Question: 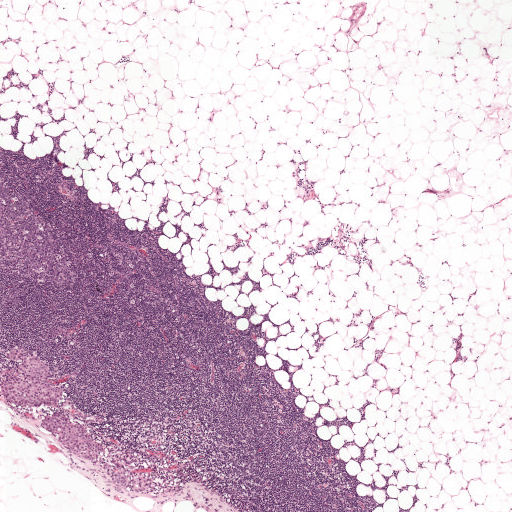
About what magnification does this crop show?

Choices:
 (A) about 2.5×
 (B) about 5×
 (C) about 40×
 (D) about 10×
 (E) about 20×

Answer: (A) about 2.5×
H&E-stained section of a sentinel lymph node (breast cancer), from a whole-slide image, viewed at about 2.5×: the field is about 2.0 mm across.
Boundaries of three metastatic tumour regions, simplified and listed clockwise, largest first: region 1: (16, 343), (29, 346), (48, 365), (61, 387), (62, 393), (59, 405), (47, 410), (15, 406), (5, 398), (1, 380), (6, 376), (17, 374), (19, 361), (7, 360), (3, 354), (5, 348), (10, 344); region 2: (59, 412), (72, 417), (89, 428), (104, 442), (106, 448), (104, 454), (94, 461), (87, 461), (64, 449), (41, 426), (41, 420), (45, 416); region 3: (116, 471), (128, 472), (130, 478), (130, 485), (125, 490), (119, 490), (113, 488), (111, 482), (112, 475).
Under 5% of the image area is annotated as tumour.